Lymph node section stained with H&E, from a whole-slide image of a breast-cancer sentinel node. Magnification about 10×, about 0.5 mm across the frame.
Question: 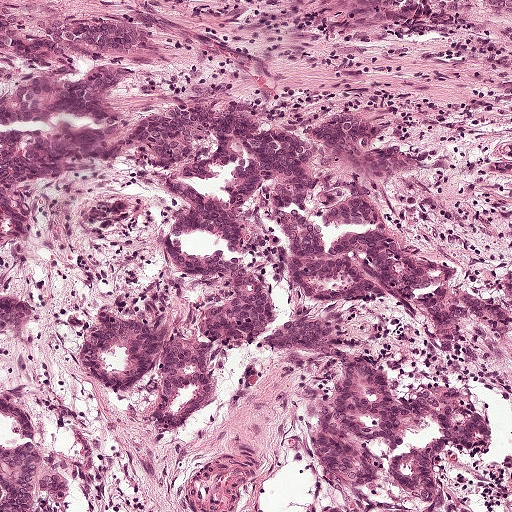
About how much of this crop is taken up by metastatic carcinoma?

Choices:
 (A) about 5% or less
 (B) about 50% or more
 (C) about 10% to 20%
 (D) about 25% to 45%
 (E) none: no tumour is outlined

Answer: (B) about 50% or more
About 50% of the field is tumour.
Outlines of seven tumour regions, largest first (closed clockwise paths, crop pixels): region 1: (167, 97), (313, 122), (379, 109), (423, 163), (368, 205), (465, 292), (511, 262), (511, 333), (463, 324), (452, 360), (375, 299), (291, 298), (260, 262), (271, 325), (178, 433), (88, 383), (91, 317), (189, 341), (223, 300), (167, 260), (176, 204), (125, 160); region 2: (297, 313), (314, 313), (349, 328), (359, 346), (374, 350), (407, 376), (410, 389), (451, 386), (480, 398), (496, 423), (501, 451), (482, 464), (455, 457), (440, 511), (321, 511), (338, 504), (321, 490), (314, 473), (316, 432), (341, 397), (330, 374), (318, 363), (282, 358), (265, 344); region 3: (0, 0), (11, 4), (15, 18), (37, 26), (126, 22), (145, 50), (145, 82), (112, 105), (114, 138), (104, 163), (16, 199), (13, 237), (0, 255), (0, 86), (31, 86), (23, 73), (2, 71); region 4: (511, 0), (511, 30), (480, 12), (453, 1), (444, 1), (434, 5), (420, 37), (410, 48), (392, 57), (360, 58), (334, 52), (312, 41), (274, 1); region 5: (0, 406), (36, 421), (46, 434), (50, 462), (48, 491), (40, 511), (0, 511); region 6: (0, 296), (16, 296), (28, 310), (28, 318), (24, 328), (0, 344); region 7: (511, 429), (511, 467), (508, 466), (506, 466), (504, 464), (502, 460), (503, 453), (504, 450), (505, 450), (504, 443), (503, 443), (503, 439), (507, 432).